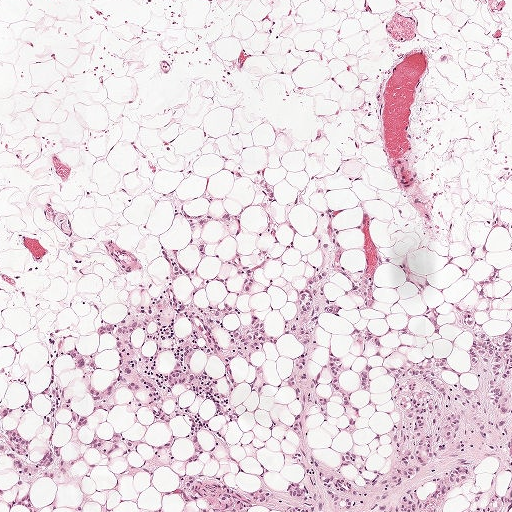
This is a crop of a whole-slide image: an H&E-stained breast-cancer sentinel lymph node section at roughly 5× magnification (the crop spans about 1 mm).
Boundaries of seven metastatic tumour regions, simplified and listed clockwise, largest first: region 1: (326, 238), (373, 277), (375, 304), (342, 275), (325, 282), (340, 313), (319, 321), (309, 371), (332, 350), (360, 417), (347, 434), (342, 402), (312, 408), (317, 456), (355, 447), (386, 470), (387, 370), (404, 360), (444, 356), (460, 378), (443, 382), (474, 388), (451, 320), (493, 264), (474, 320), (495, 334), (511, 323), (510, 511), (180, 511), (156, 496), (183, 478), (235, 493), (301, 482), (297, 393), (279, 384), (303, 349), (281, 323); region 2: (160, 245), (178, 251), (184, 306), (235, 304), (222, 328), (263, 315), (277, 340), (255, 355), (266, 374), (255, 396), (245, 357), (232, 360), (232, 388), (205, 352), (191, 354), (238, 411), (215, 460), (198, 430), (192, 466), (194, 444), (181, 438), (170, 471), (146, 478), (136, 470), (170, 438), (168, 425), (133, 408), (130, 387), (95, 411), (66, 356), (71, 346), (96, 353), (92, 388), (110, 387), (120, 360), (94, 328), (162, 292); region 3: (52, 373), (72, 410), (85, 417), (100, 436), (109, 437), (117, 429), (134, 438), (138, 446), (130, 453), (114, 451), (106, 456), (91, 454), (86, 451), (86, 445), (92, 429), (76, 428), (66, 412), (59, 414), (56, 426), (49, 431), (42, 421), (45, 399), (38, 396), (50, 381); region 4: (0, 406), (10, 410), (3, 424), (9, 429), (21, 432), (28, 442), (27, 458), (33, 459), (40, 456), (49, 433), (56, 442), (64, 445), (63, 455), (48, 463), (38, 474), (25, 474), (17, 471), (13, 466), (7, 444), (0, 432); region 5: (26, 488), (34, 507), (35, 511), (9, 511), (9, 508), (6, 503), (6, 500), (17, 495); region 6: (365, 324), (370, 332), (380, 337), (383, 347), (379, 348), (351, 341), (350, 334), (357, 328), (364, 327); region 7: (366, 364), (372, 365), (373, 370), (370, 375), (372, 391), (363, 395), (359, 395), (360, 384), (357, 372).
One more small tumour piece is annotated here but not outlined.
About 25% of the image area is annotated as tumour.